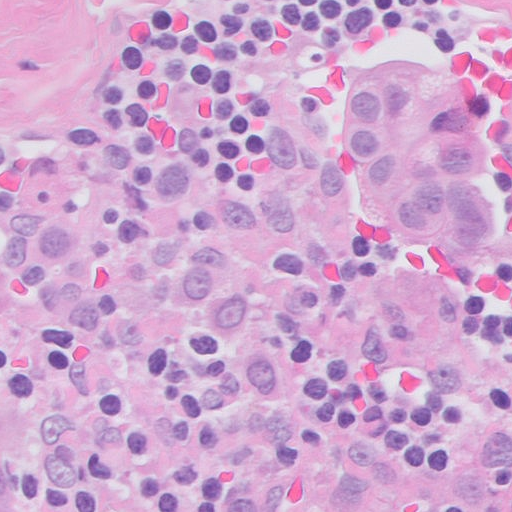
Lymph node section stained with H&E, from a whole-slide image of a breast-cancer sentinel node. Magnification about 40×, about 0.13 mm across the frame.
Tumour region outline (a closed clockwise path, crop pixels): (412, 26), (489, 61), (511, 130), (511, 252), (499, 276), (413, 265), (347, 188), (309, 81).
The annotated tumour makes up about 15% of the crop.